Lymph node section stained with H&E, from a whole-slide image of a breast-cancer sentinel node. Magnification about 5×, about 0.93 mm across the frame.
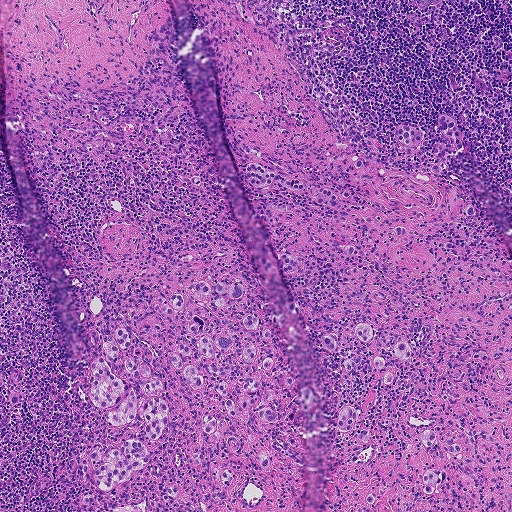
Outlines of the eight largest metastatic tumour regions, each a closed clockwise path in crop pixels (x, y), largest first: region 1: (121, 327), (131, 344), (120, 349), (118, 358), (138, 360), (163, 381), (168, 416), (157, 442), (145, 436), (145, 422), (133, 424), (150, 461), (128, 481), (102, 491), (92, 481), (82, 483), (77, 470), (94, 446), (107, 449), (107, 410), (88, 397), (90, 368), (105, 357), (100, 340); region 2: (256, 314), (272, 333), (268, 339), (254, 332), (255, 344), (277, 367), (268, 372), (256, 359), (247, 363), (242, 351), (250, 342), (234, 341), (238, 365), (228, 380), (257, 375), (260, 392), (272, 396), (267, 406), (277, 422), (266, 423), (242, 408), (239, 420), (232, 418), (223, 403), (228, 398), (217, 391), (202, 403), (168, 360), (175, 338), (192, 346), (198, 337), (187, 330), (189, 318), (202, 317), (205, 335), (212, 337), (225, 330), (243, 334), (244, 316); region 3: (250, 162), (257, 163), (281, 176), (294, 179), (312, 187), (326, 188), (337, 195), (344, 190), (349, 192), (349, 197), (345, 199), (342, 196), (338, 197), (340, 203), (337, 209), (330, 209), (318, 204), (309, 192), (295, 192), (277, 183), (257, 187), (246, 180), (245, 166); region 4: (202, 280), (214, 285), (222, 281), (228, 284), (234, 281), (240, 282), (244, 287), (243, 294), (239, 298), (232, 299), (226, 296), (229, 304), (226, 309), (213, 310), (194, 303), (187, 289), (190, 284); region 5: (444, 113), (451, 115), (459, 127), (463, 148), (458, 152), (450, 151), (444, 154), (447, 167), (442, 173), (436, 174), (430, 172), (431, 165), (438, 164), (433, 153), (434, 146), (438, 141), (452, 144), (439, 134), (437, 127), (438, 116); region 6: (343, 405), (355, 408), (360, 421), (359, 427), (370, 429), (370, 441), (366, 445), (360, 442), (355, 437), (358, 432), (355, 429), (354, 422), (352, 428), (346, 432), (340, 430), (336, 425), (338, 412); region 7: (402, 124), (422, 130), (424, 137), (422, 143), (416, 146), (403, 144), (397, 140), (393, 132), (396, 126); region 8: (432, 468), (444, 471), (447, 477), (443, 482), (437, 480), (433, 492), (429, 496), (424, 492), (425, 485), (422, 477), (425, 471).
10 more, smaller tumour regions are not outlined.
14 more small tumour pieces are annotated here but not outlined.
Tumour covers about 10% of the frame.